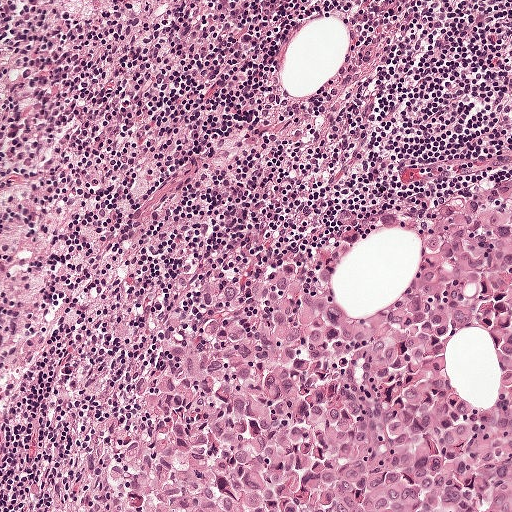
This is a crop of a whole-slide image: an H&E-stained breast-cancer sentinel lymph node section at roughly 10× magnification (the crop spans about 0.5 mm).
Tumour region outline (a closed clockwise path, crop pixels): (511, 149), (511, 511), (46, 511), (132, 379), (237, 292), (281, 224).
Tumour covers about 40% of the frame.